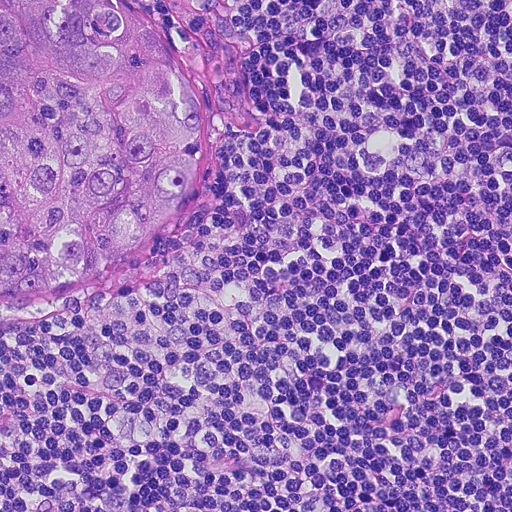
Lymph node section stained with H&E, from a whole-slide image of a breast-cancer sentinel node. Magnification about 20×, about 0.23 mm across the frame.
Question: Outline the metastatic carcinoma in this image, as closed paths of (x, y) pixel coordinates.
Answer: The outlined metastatic tumour's edge, as a closed clockwise path of 8 points: (0, 0), (143, 0), (178, 32), (210, 124), (192, 226), (122, 298), (74, 314), (0, 314).
The annotated tumour makes up about 20% of the crop.

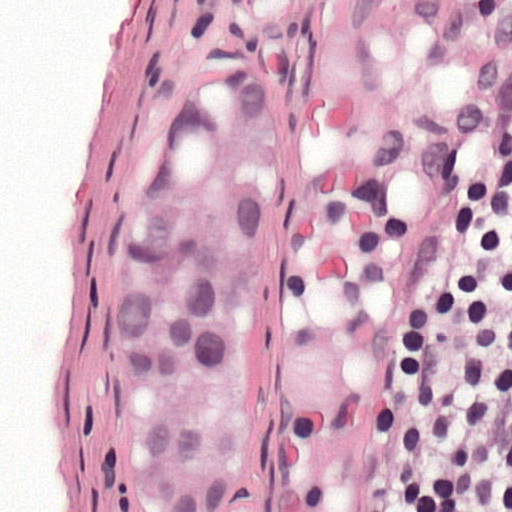
Lymph node section stained with H&E, from a whole-slide image of a breast-cancer sentinel node. Magnification about 40×, about 0.12 mm across the frame.
Question: Outline the metastatic carcinoma in this image, as closed paths of (x, y) pixel coordinates.
Answer: Metastatic tumour outline, simplified to 10 points and listed clockwise in crop pixels (x, y): (236, 54), (272, 100), (291, 200), (289, 301), (244, 497), (231, 511), (130, 511), (108, 421), (123, 218), (161, 122).
Tumour covers about 25% of the frame.

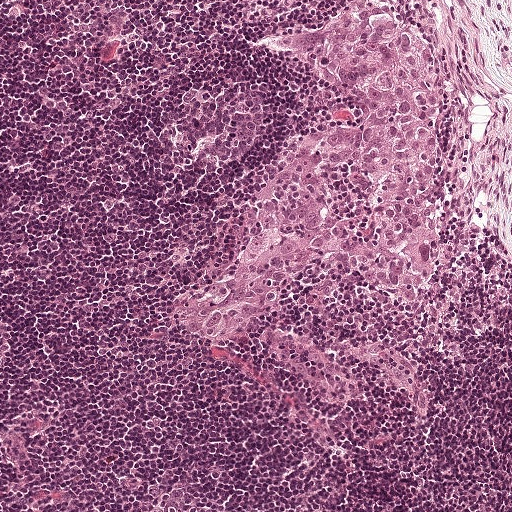
H&E-stained section of a sentinel lymph node (breast cancer), from a whole-slide image, viewed at about 10×: the field is about 0.5 mm across.
Question: Outline the metastatic carcinoma in this image, as closed paths of (x, y) pixel coordinates.
Answer: Metastatic tumour outline, simplified to 18 points and listed clockwise in crop pixels (x, y): (356, 3), (405, 14), (444, 57), (453, 266), (438, 289), (393, 300), (326, 254), (258, 329), (232, 344), (210, 342), (175, 322), (172, 307), (236, 258), (292, 150), (318, 132), (363, 121), (343, 84), (277, 38).
The annotated tumour makes up about 20% of the crop.

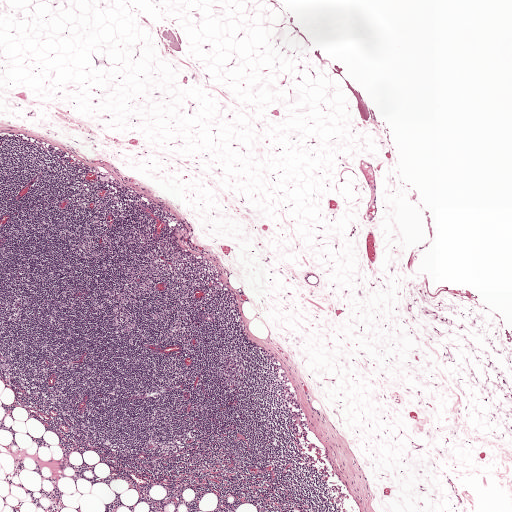
A 2.0-mm field of an H&E-stained sentinel lymph node from a breast-cancer patient (whole-slide image), shown at about 2.5×.
Question: Outline the metastatic carcinoma in this image, as closed paths of (x, y) pixel coordinates.
Answer: The outlined metastatic tumour's edge, as a closed clockwise path of 7 points: (199, 312), (206, 312), (216, 317), (216, 324), (207, 323), (198, 316), (197, 313).
Under 5% of the image area is annotated as tumour.